Lymph node section stained with H&E, from a whole-slide image of a breast-cancer sentinel node. Magnification about 40×, about 0.12 mm across the frame.
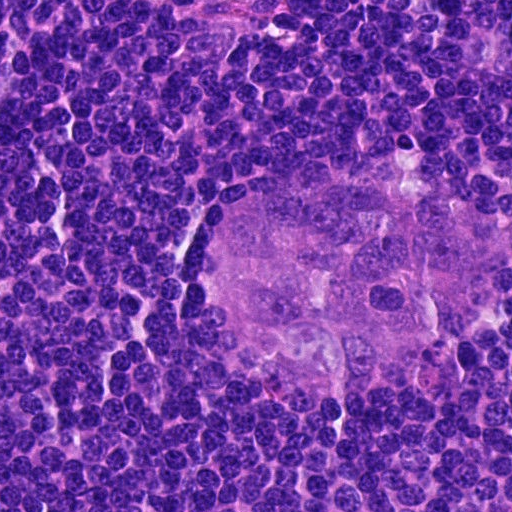
Metastatic tumour outline, simplified to 13 points and listed clockwise in crop pixels (x, y): (351, 172), (468, 202), (511, 231), (511, 300), (484, 336), (384, 395), (327, 397), (273, 378), (225, 340), (195, 289), (206, 233), (243, 200), (295, 176).
Tumour covers about 20% of the frame.